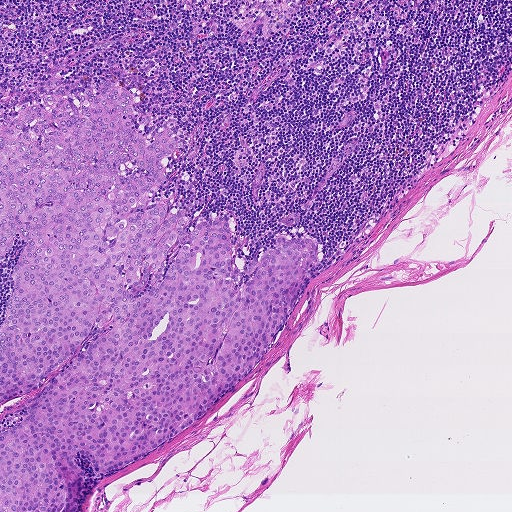
H&E-stained section of a sentinel lymph node (breast cancer), from a whole-slide image, viewed at about 5×: the field is about 0.93 mm across.
Question: Does this lymph node field contain metastatic tumour?
Answer: Yes.
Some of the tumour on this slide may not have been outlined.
Metastatic tumour outline, simplified to 23 points and listed clockwise in crop pixels (x, y): (108, 79), (149, 146), (166, 129), (176, 140), (144, 209), (163, 196), (189, 212), (163, 279), (218, 214), (234, 291), (278, 237), (319, 249), (254, 370), (205, 414), (115, 469), (75, 453), (79, 506), (0, 511), (0, 329), (25, 242), (17, 232), (0, 256), (0, 124).
The annotated tumour makes up about 30% of the crop.

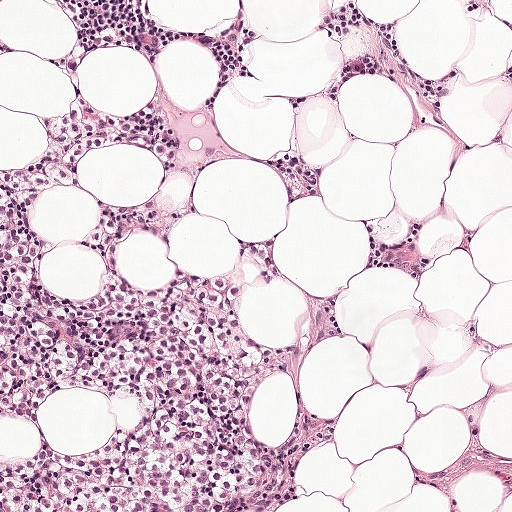
H&E-stained section of a sentinel lymph node (breast cancer), from a whole-slide image, viewed at about 10×: the field is about 0.5 mm across.
Question: Does this lymph node field contain metastatic tumour?
Answer: Yes.
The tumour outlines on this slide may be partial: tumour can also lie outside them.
Tumour region outline (a closed clockwise path, crop pixels): (0, 0), (52, 32), (83, 71), (114, 82), (139, 124), (241, 123), (324, 166), (275, 295), (296, 464), (271, 511), (0, 511).
About 45% of the image area is annotated as tumour.

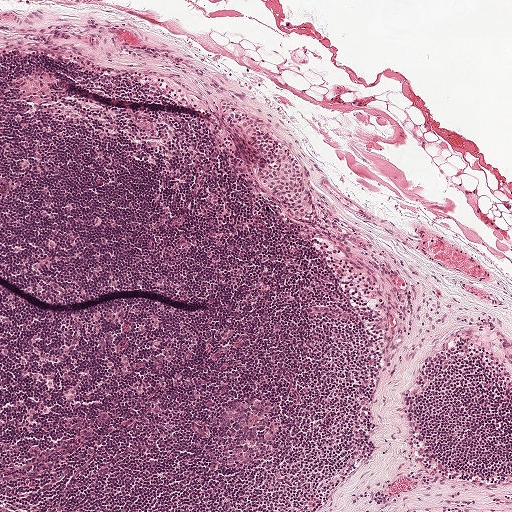
Lymph node section stained with H&E, from a whole-slide image of a breast-cancer sentinel node. Magnification about 5×, about 1 mm across the frame.
Question: Does this lymph node field contain metastatic tumour?
Answer: Yes.
Metastatic tumour outline, simplified to 16 points and listed clockwise in crop pixels (x, y): (226, 101), (236, 105), (254, 118), (300, 162), (310, 191), (315, 200), (318, 224), (316, 230), (304, 230), (292, 224), (273, 195), (263, 188), (251, 146), (240, 133), (231, 129), (220, 105).
Under 5% of the image area is annotated as tumour.

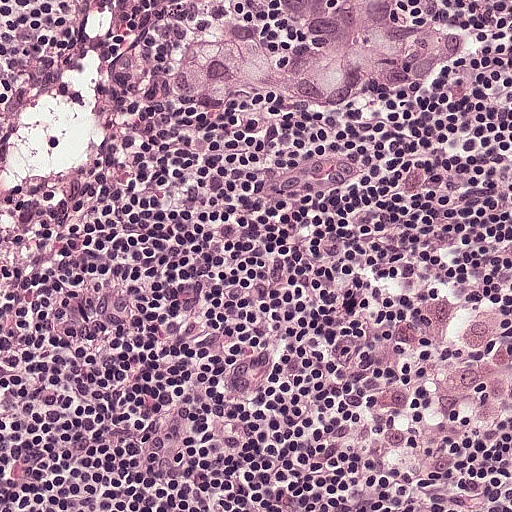
A 0.25-mm field of an H&E-stained sentinel lymph node from a breast-cancer patient (whole-slide image), shown at about 20×.
Question: Does this lymph node field contain metastatic tumour?
Answer: Yes.
Tumour region outline (a closed clockwise path, crop pixels): (419, 0), (432, 14), (478, 17), (480, 42), (436, 83), (381, 98), (309, 102), (274, 90), (222, 102), (176, 84), (176, 52), (184, 36), (181, 2).
About 10% of the image area is annotated as tumour.